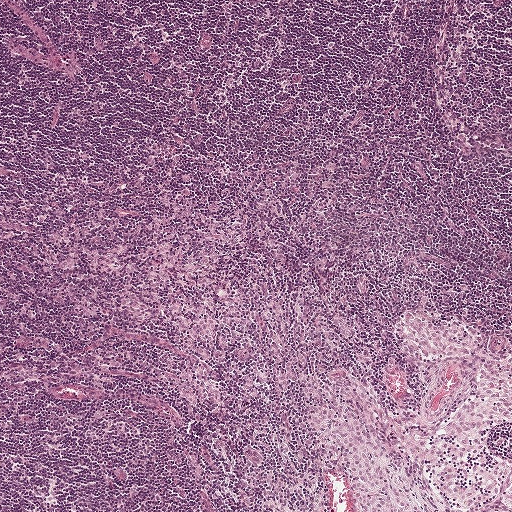
H&E-stained section of a sentinel lymph node (breast cancer), from a whole-slide image, viewed at about 5×: the field is about 1 mm across.
Tumour region outline (a closed clockwise path, crop pixels): (313, 385), (322, 386), (375, 421), (386, 440), (391, 467), (400, 489), (407, 499), (412, 499), (410, 510), (358, 511), (353, 476), (336, 464), (322, 444), (300, 430), (312, 415), (311, 399), (305, 391).
About 5% of the image area is annotated as tumour.